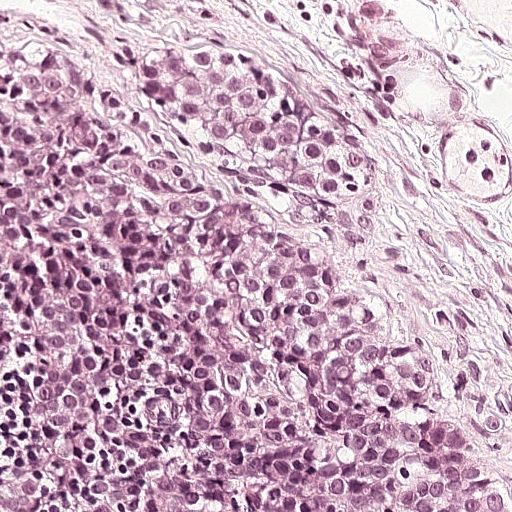
H&E-stained section of a sentinel lymph node (breast cancer), from a whole-slide image, viewed at about 20×: the field is about 0.25 mm across.
Metastatic tumour is annotated in this field.
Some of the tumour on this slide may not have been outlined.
Tumour region outline (a closed clockwise path, crop pixels): (0, 28), (44, 30), (104, 72), (196, 33), (236, 30), (356, 105), (380, 158), (378, 192), (356, 214), (361, 256), (455, 372), (511, 511), (0, 511).
The annotated tumour makes up about 75% of the crop.